Question: 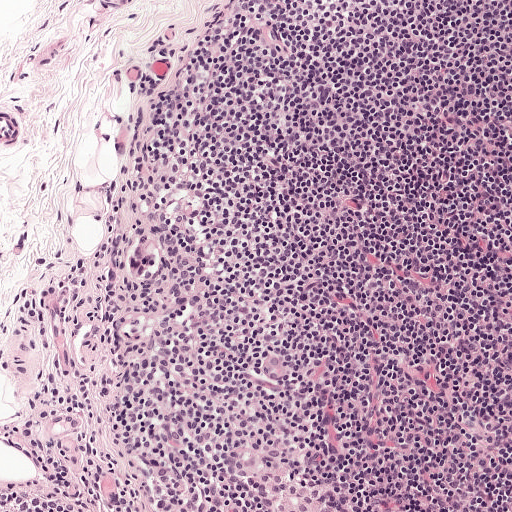
Lymph node section stained with H&E, from a whole-slide image of a breast-cancer sentinel node. Magnification about 10×, about 0.5 mm across the frame.
About how much of this crop is taken up by metastatic carcinoma?

Choices:
 (A) about 50% or more
 (B) about 5% or less
 (C) none: no tumour is outlined
 (D) about 25% to 45%
 (E) about 10% to 20%

Answer: (B) about 5% or less
Under 5% of the field is tumour.
Metastatic tumour outline, simplified to 9 points and listed clockwise in crop pixels (x, y): (144, 233), (154, 239), (159, 257), (156, 274), (147, 280), (138, 280), (130, 274), (130, 256), (132, 247).
Question: 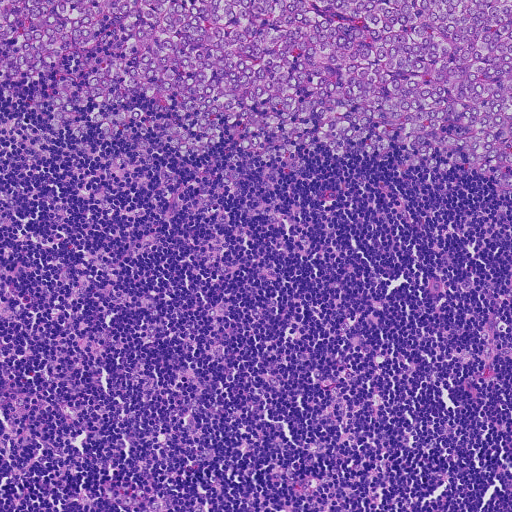
This is a crop of a whole-slide image: an H&E-stained breast-cancer sentinel lymph node section at roughly 10× magnification (the crop spans about 0.46 mm).
About how much of this crop is taken up by metastatic carcinoma?

Choices:
 (A) about 10% to 20%
 (B) none: no tumour is outlined
 (C) about 25% to 45%
 (D) about 50% or more
 (E) about 5% or less

Answer: (C) about 25% to 45%
About 30% of the field is tumour.
Metastatic tumour outline, simplified to 24 points and listed clockwise in crop pixels (x, y): (0, 0), (511, 0), (511, 192), (498, 194), (470, 167), (412, 168), (392, 142), (378, 155), (306, 144), (266, 162), (253, 156), (228, 188), (216, 178), (240, 140), (224, 116), (217, 145), (191, 158), (148, 123), (79, 139), (33, 104), (117, 48), (120, 24), (22, 81), (8, 80).
Question: 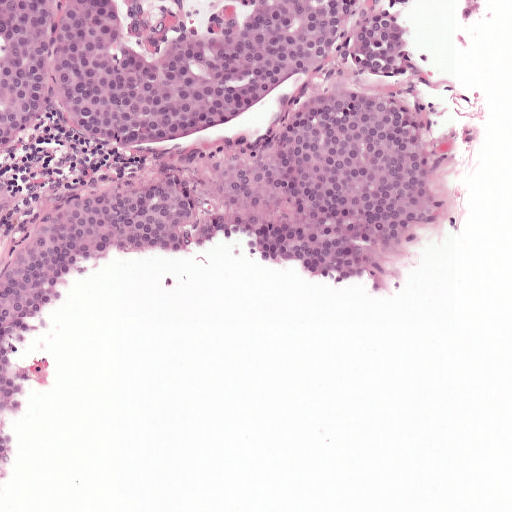
This is a crop of a whole-slide image: an H&E-stained breast-cancer sentinel lymph node section at roughly 10× magnification (the crop spans about 0.5 mm).
About how much of this crop is taken up by metastatic carcinoma?

Choices:
 (A) none: no tumour is outlined
 (B) about 25% to 45%
 (C) about 50% or more
 (D) about 10% to 20%
 (E) about 5% or less

Answer: (C) about 50% or more
About 50% of the field is tumour.
Two metastatic tumour regions, each outlined as a closed clockwise path in crop pixels (x, y), largest first: region 1: (0, 0), (421, 0), (428, 52), (485, 82), (498, 106), (482, 189), (454, 239), (393, 292), (365, 296), (221, 258), (84, 279), (49, 323), (52, 376), (19, 424), (15, 506), (0, 511); region 2: (449, 0), (502, 0), (492, 27), (466, 32), (450, 11).
Question: 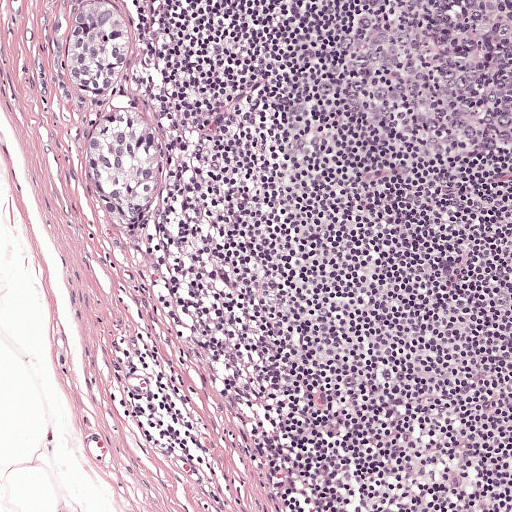
Lymph node section stained with H&E, from a whole-slide image of a breast-cancer sentinel node. Magnification about 10×, about 0.5 mm across the frame.
About how much of this crop is taken up by metastatic carcinoma?

Choices:
 (A) about 5% or less
 (B) about 25% to 45%
 (C) about 50% or more
 (D) about 10% to 20%
 (E) none: no tumour is outlined

Answer: (A) about 5% or less
About 5% of the field is tumour.
Metastatic tumour outline, simplified to 20 points and listed clockwise in crop pixels (x, y): (85, 0), (106, 0), (128, 14), (134, 25), (134, 52), (116, 88), (118, 100), (152, 111), (171, 147), (162, 198), (143, 225), (132, 232), (108, 224), (94, 200), (88, 146), (106, 106), (100, 95), (69, 74), (64, 60), (72, 22).